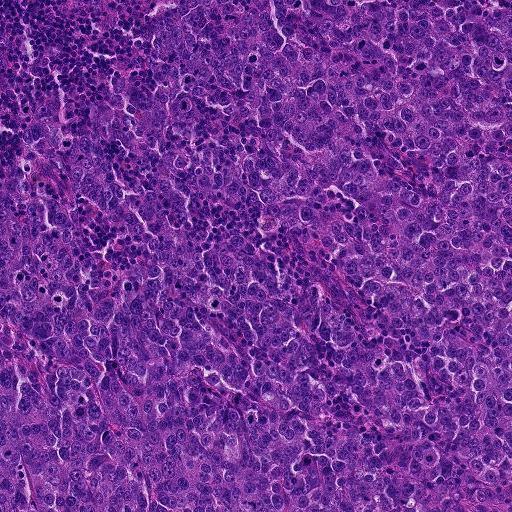
A 0.46-mm field of an H&E-stained sentinel lymph node from a breast-cancer patient (whole-slide image), shown at about 10×.
Metastatic tumour outline, simplified to 15 points and listed clockwise in crop pixels (x, y): (181, 0), (511, 11), (511, 511), (0, 511), (0, 179), (25, 147), (36, 105), (64, 107), (62, 122), (88, 136), (83, 114), (124, 74), (157, 98), (144, 60), (147, 21).
Tumour covers about 95% of the frame.